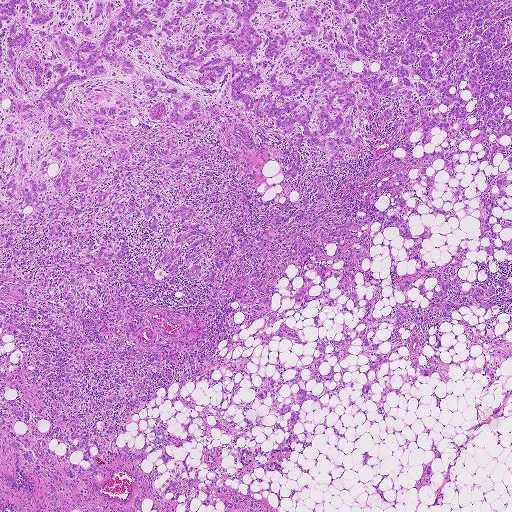
Lymph node section stained with H&E, from a whole-slide image of a breast-cancer sentinel node. Magnification about 2.5×, about 1.9 mm across the frame.
Boundaries of two metastatic tumour regions, simplified and listed clockwise, largest first: region 1: (0, 0), (511, 0), (511, 331), (384, 342), (382, 402), (364, 308), (330, 277), (316, 328), (288, 266), (264, 331), (309, 341), (226, 357), (258, 386), (344, 321), (355, 384), (284, 384), (335, 411), (225, 483), (308, 489), (277, 506), (266, 491), (250, 498), (223, 487), (0, 511); region 2: (497, 314), (501, 320), (494, 332), (496, 335), (503, 332), (511, 342), (511, 357), (498, 368), (496, 372), (497, 376), (500, 375), (499, 379), (488, 387), (480, 372), (483, 358), (481, 346), (466, 350), (463, 327), (457, 324), (458, 321), (464, 320), (480, 330), (484, 329), (486, 318).
About 85% of this field is tumour.